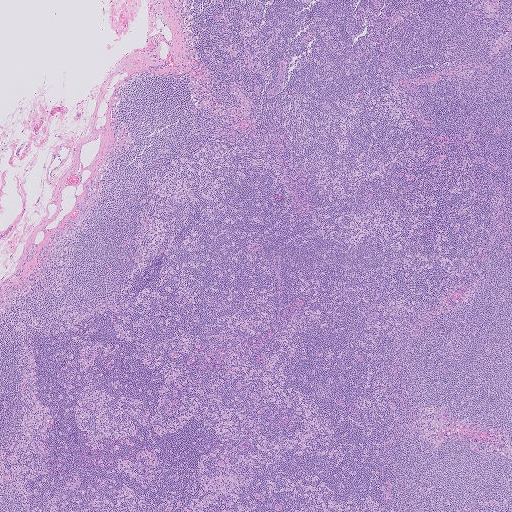
Lymph node section stained with H&E, from a whole-slide image of a breast-cancer sentinel node. Magnification about 2.5×, about 2.0 mm across the frame.